Image:
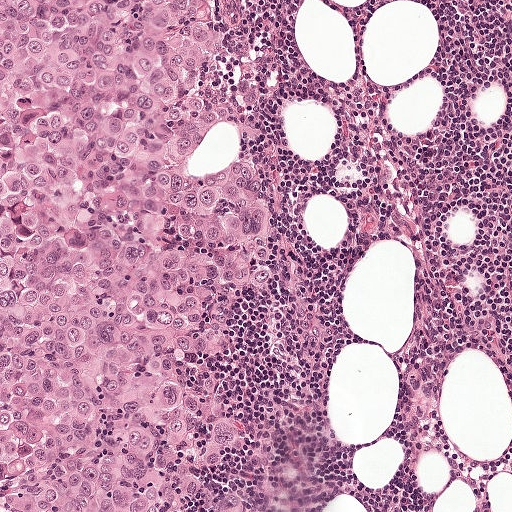
H&E-stained section of a sentinel lymph node (breast cancer), from a whole-slide image, viewed at about 10×: the field is about 0.5 mm across.
Question:
Outline the metastatic carcinoma in this image, as closed paths of (x, y) pixel coordinates.
Answer:
Metastatic tumour outline, simplified to 7 points and listed clockwise in crop pixels (x, y): (0, 0), (262, 0), (244, 37), (262, 354), (224, 479), (190, 506), (0, 511).
About 50% of this field is tumour.